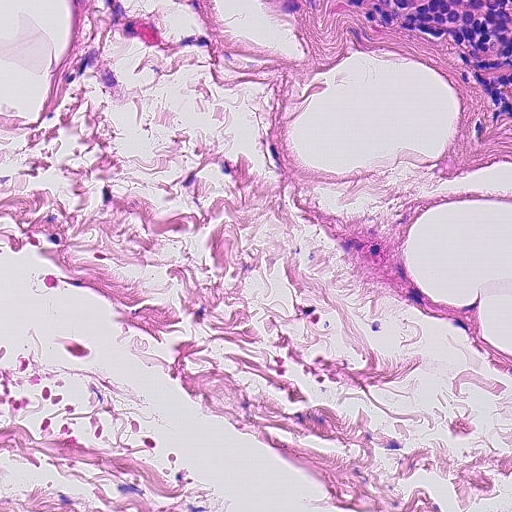
This is a crop of a whole-slide image: an H&E-stained breast-cancer sentinel lymph node section at roughly 20× magnification (the crop spans about 0.23 mm).